Question: 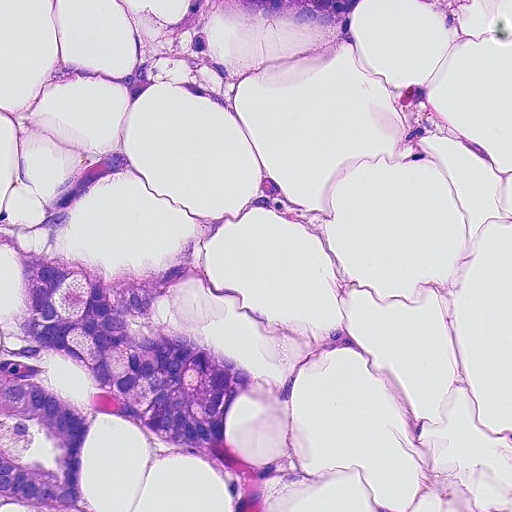
H&E-stained section of a sentinel lymph node (breast cancer), from a whole-slide image, viewed at about 20×: the field is about 0.23 mm across.
Estimate the proportion of this field that is metastatic tumour.

Choices:
 (A) about 5% or less
 (B) about 25% to 45%
 (C) about 50% or more
 (D) about 10% to 20%
 (E) none: no tumour is outlined

Answer: (B) about 25% to 45%
Boundaries of two metastatic tumour regions, simplified and listed clockwise, largest first: region 1: (122, 146), (136, 171), (87, 194), (62, 258), (89, 258), (111, 278), (166, 264), (205, 214), (227, 231), (203, 246), (203, 274), (224, 291), (172, 286), (152, 304), (170, 327), (262, 378), (223, 418), (226, 445), (250, 456), (294, 456), (312, 474), (275, 511), (233, 511), (206, 466), (153, 456), (132, 425), (105, 420), (89, 429), (81, 455), (99, 511), (0, 511), (0, 358), (26, 308), (21, 242), (77, 168); region 2: (184, 0), (365, 0), (353, 20), (352, 46), (326, 50), (247, 84), (232, 108), (164, 84), (128, 111), (122, 86), (96, 78), (70, 79), (46, 92), (49, 65), (76, 60), (128, 74), (142, 50), (128, 10), (156, 12), (180, 24).
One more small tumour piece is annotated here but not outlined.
About 25% of the field is tumour.